Question: 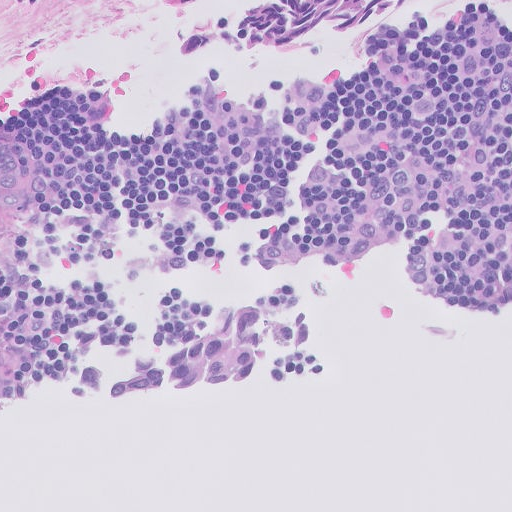
A 0.26-mm field of an H&E-stained sentinel lymph node from a breast-cancer patient (whole-slide image), shown at about 20×.
Roughly what share of this field is metastatic tumour?

Choices:
 (A) about 5% or less
 (B) none: no tumour is outlined
 (C) about 50% or more
 (D) about 25% to 45%
 (E) about 10% to 20%

Answer: (E) about 10% to 20%
About 10% of the field is tumour.
Boundaries of two metastatic tumour regions, simplified and listed clockwise, largest first: region 1: (240, 299), (321, 300), (321, 344), (280, 352), (224, 396), (128, 406), (57, 395), (80, 358), (106, 363); region 2: (227, 0), (421, 0), (322, 56), (222, 66), (162, 48), (196, 10).